Image:
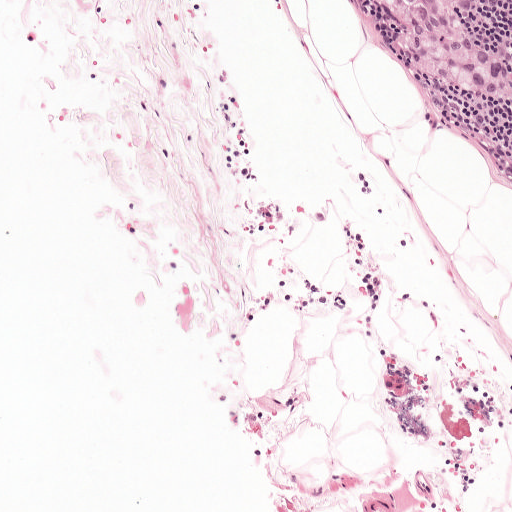
This is a crop of a whole-slide image: an H&E-stained breast-cancer sentinel lymph node section at roughly 10× magnification (the crop spans about 0.5 mm).
Question:
Which parts of this field are metastatic tumour? Answer with the outline of each region, in pixels.
Answer:
Metastatic tumour outline, simplified to 11 points and listed clockwise in crop pixels (x, y): (361, 0), (482, 0), (465, 14), (494, 47), (511, 59), (511, 123), (490, 103), (452, 96), (416, 78), (395, 43), (393, 18).
The annotated tumour makes up about 5% of the crop.